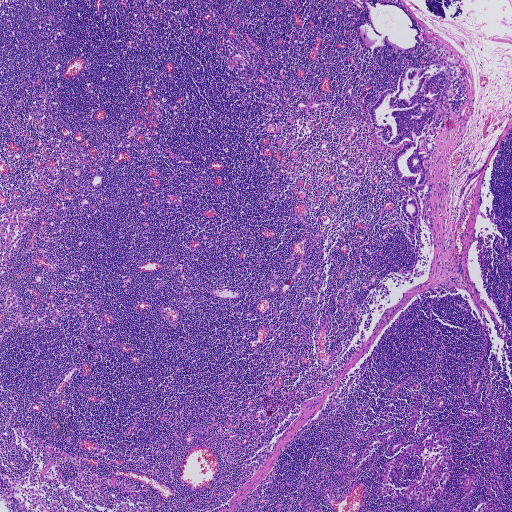
This is a crop of a whole-slide image: an H&E-stained breast-cancer sentinel lymph node section at roughly 2.5× magnification (the crop spans about 1.9 mm).
Outlines of six tumour regions, largest first (closed clockwise paths, crop pixels): region 1: (449, 52), (447, 61), (454, 93), (450, 101), (452, 116), (432, 140), (438, 147), (432, 159), (424, 161), (429, 192), (422, 199), (395, 174), (396, 153), (412, 141), (406, 138), (401, 145), (389, 147), (376, 135), (368, 111), (383, 92), (387, 89), (396, 92), (406, 67), (424, 66); region 2: (414, 195), (419, 207), (419, 212), (415, 235), (412, 236), (410, 234), (408, 224), (409, 223), (413, 224), (414, 219), (407, 217), (403, 209), (404, 200), (407, 197); region 3: (376, 143), (381, 149), (383, 152), (383, 156), (381, 159), (378, 160), (374, 160), (372, 157), (370, 152), (373, 145); region 4: (352, 86), (354, 90), (353, 93), (359, 103), (356, 105), (352, 105), (349, 103), (348, 96), (346, 93), (345, 89), (348, 87); region 5: (426, 215), (431, 218), (433, 222), (433, 227), (431, 231), (425, 224); region 6: (427, 198), (430, 201), (431, 206), (432, 210), (431, 214), (427, 212), (425, 208).
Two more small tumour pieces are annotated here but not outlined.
About 5% of this field is tumour.